H&E-stained section of a sentinel lymph node (breast cancer), from a whole-slide image, viewed at about 10×: the field is about 0.5 mm across.
Question: 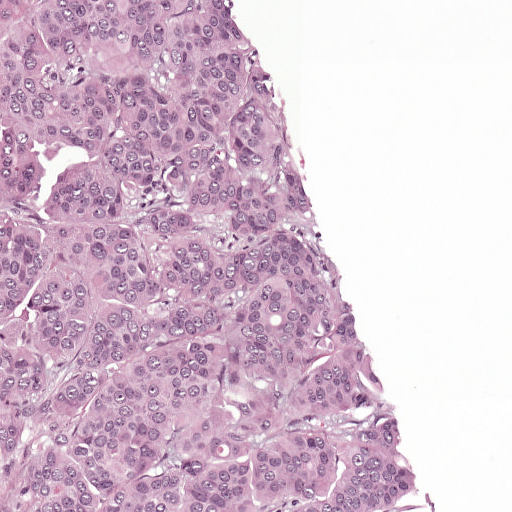
Estimate the proportion of this field that is metastatic tumour.

Choices:
 (A) none: no tumour is outlined
 (B) about 50% or more
 (C) about 25% to 45%
 (D) about 5% or less
 (E) about 10% to 20%

Answer: (B) about 50% or more
About 70% of the field is tumour.
The outlined metastatic tumour's edge, as a closed clockwise path of 5 points: (0, 0), (239, 0), (315, 159), (440, 511), (0, 511).